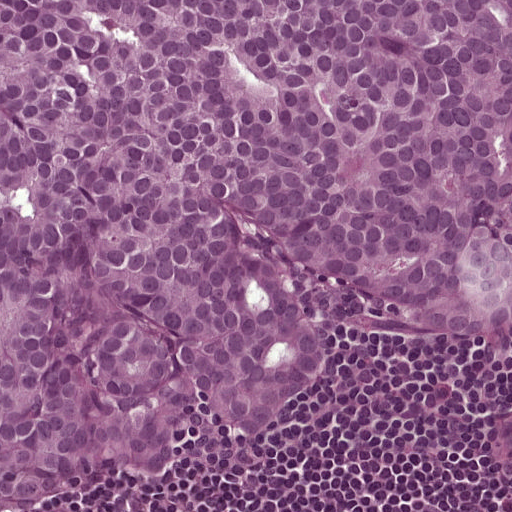
This is a crop of a whole-slide image: an H&E-stained breast-cancer sentinel lymph node section at roughly 20× magnification (the crop spans about 0.25 mm).
Question: Describe where the metastatic carcinoma lies in this crop.
Answer: Tumour region outline (a closed clockwise path, crop pixels): (0, 0), (511, 0), (511, 337), (345, 366), (268, 433), (171, 490), (68, 490), (0, 505).
About 85% of this field is tumour.